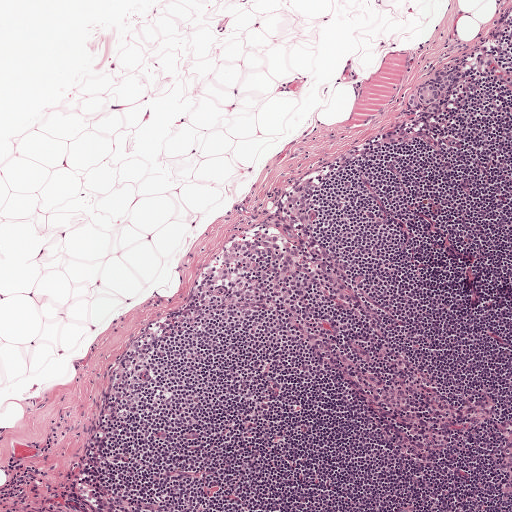
This is a crop of a whole-slide image: an H&E-stained breast-cancer sentinel lymph node section at roughly 5× magnification (the crop spans about 1 mm).
Question: Which parts of this field are metastatic tumour?
Answer: Metastatic tumour outline, simplified to 13 points and listed clockwise in crop pixels (x, y): (453, 70), (453, 84), (444, 97), (439, 102), (441, 107), (438, 114), (428, 113), (424, 105), (413, 109), (407, 104), (408, 94), (416, 88), (438, 82).
The annotated tumour makes up under 5% of the crop.